This is a crop of a whole-slide image: an H&E-stained breast-cancer sentinel lymph node section at roughly 20× magnification (the crop spans about 0.25 mm).
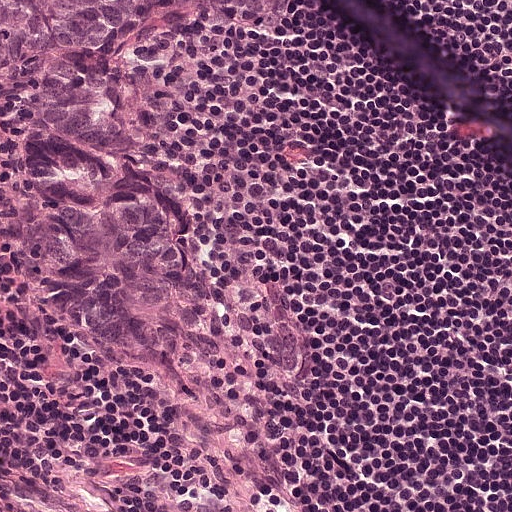
The outlined metastatic tumour's edge, as a closed clockwise path of 18 points: (0, 0), (284, 0), (292, 32), (167, 34), (135, 48), (127, 80), (130, 120), (159, 136), (196, 179), (219, 268), (256, 344), (210, 374), (172, 381), (78, 332), (51, 302), (19, 220), (28, 135), (1, 100).
Tumour covers about 25% of the frame.